This is a crop of a whole-slide image: an H&E-stained breast-cancer sentinel lymph node section at roughly 10× magnification (the crop spans about 0.5 mm).
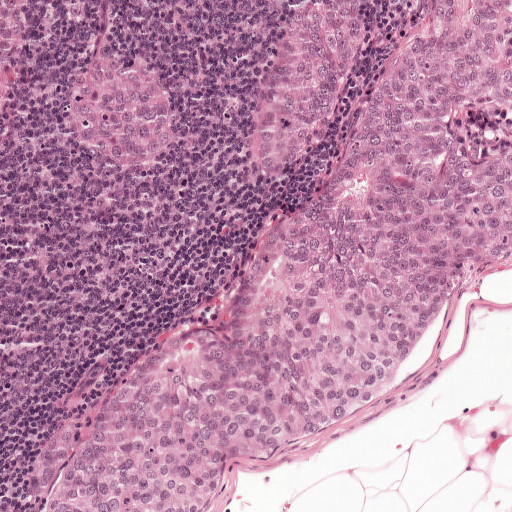
Outlines of four tumour regions, largest first (closed clockwise paths, crop pixels): region 1: (413, 0), (511, 0), (511, 255), (462, 291), (379, 404), (340, 431), (226, 467), (206, 509), (0, 511), (0, 498), (84, 393), (238, 292), (283, 210), (318, 180); region 2: (310, 0), (368, 0), (365, 28), (316, 142), (294, 164), (266, 176), (240, 164), (261, 72), (291, 18); region 3: (104, 48), (133, 55), (157, 70), (169, 98), (171, 128), (160, 156), (133, 171), (104, 164), (78, 148), (61, 122), (60, 92), (78, 66); region 4: (0, 0), (35, 0), (33, 54), (0, 159).
Tumour covers about 50% of the frame.